Question: 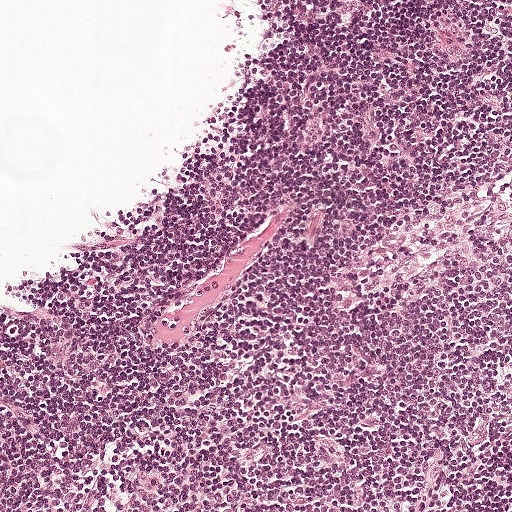
Which magnification is this H&E lymph node field most likely shown at?

Choices:
 (A) about 20×
 (B) about 5×
 (C) about 40×
 (D) about 10×
 (E) about 2.5×

Answer: (D) about 10×
This is a crop of a whole-slide image: an H&E-stained breast-cancer sentinel lymph node section at roughly 10× magnification (the crop spans about 0.5 mm).